H&E-stained section of a sentinel lymph node (breast cancer), from a whole-slide image, viewed at about 10×: the field is about 0.5 mm across.
Image:
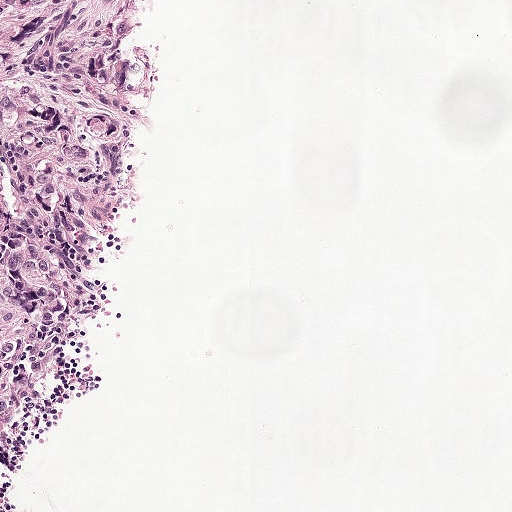
Question:
Where is the metastatic tumour in this field? Give each region's outline as (x, y) pixel points.
Answer:
The outlined metastatic tumour's edge, as a closed clockwise path of 6 points: (0, 0), (153, 0), (125, 118), (118, 201), (44, 377), (0, 429).
The annotated tumour makes up about 15% of the crop.